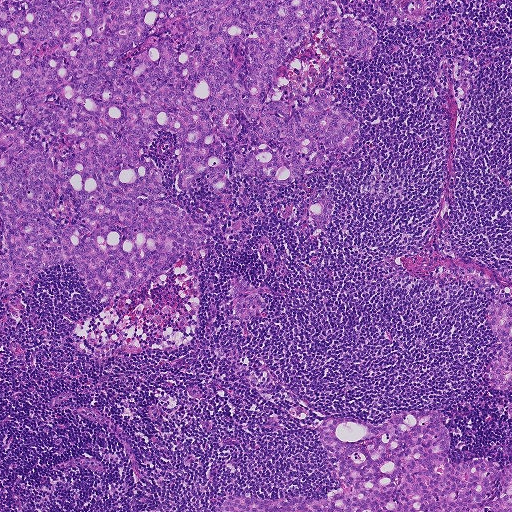
This is a crop of a whole-slide image: an H&E-stained breast-cancer sentinel lymph node section at roughly 5× magnification (the crop spans about 0.93 mm).
Three metastatic tumour regions, each outlined as a closed clockwise path in crop pixels (x, y), largest first: region 1: (0, 0), (338, 0), (376, 31), (329, 94), (361, 134), (319, 170), (318, 235), (318, 171), (180, 192), (172, 133), (149, 142), (168, 198), (215, 222), (207, 260), (265, 309), (244, 324), (189, 259), (108, 302), (65, 263), (8, 298); region 2: (435, 410), (444, 414), (451, 456), (459, 462), (485, 454), (502, 470), (511, 460), (511, 511), (224, 511), (221, 507), (222, 498), (231, 495), (324, 498), (338, 488), (316, 432), (327, 418), (356, 417), (372, 425), (407, 411); region 3: (511, 286), (511, 392), (498, 392), (489, 390), (485, 381), (488, 363), (500, 343), (493, 337), (489, 328), (487, 310), (495, 292), (503, 288).
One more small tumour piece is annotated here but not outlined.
About 40% of this field is tumour.